Question: 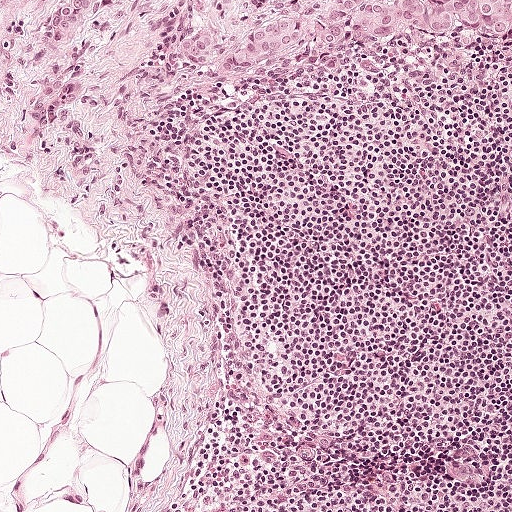
This is a crop of a whole-slide image: an H&E-stained breast-cancer sentinel lymph node section at roughly 10× magnification (the crop spans about 0.5 mm).
What fraction of the image area is metastatic tumour?

Choices:
 (A) about 50% or more
 (B) about 5% or less
 (C) about 25% to 45%
 (D) about 10% to 20%
 (E) none: no tumour is outlined

Answer: (D) about 10% to 20%
About 20% of the field is tumour.
Tumour region outline (a closed clockwise path, crop pixels): (26, 0), (511, 0), (511, 50), (443, 65), (357, 65), (274, 87), (232, 87), (184, 72), (153, 96), (131, 151), (87, 166), (15, 169), (2, 131), (0, 63).